Image:
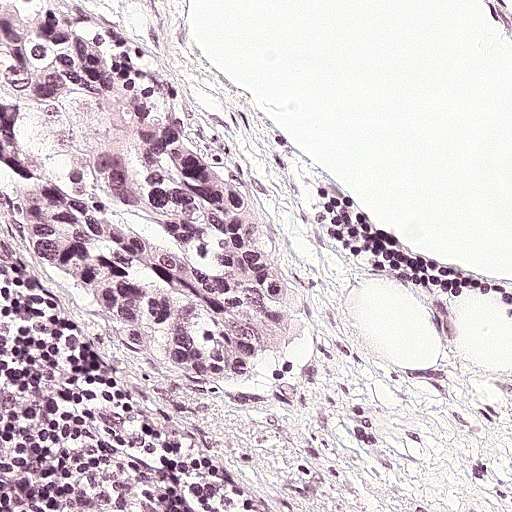
H&E-stained section of a sentinel lymph node (breast cancer), from a whole-slide image, viewed at about 20×: the field is about 0.25 mm across.
Question:
Is there metastatic carcinoma in this field?
Answer:
Yes.
Metastatic tumour outline, simplified to 15 points and listed clockwise in crop pixels (x, y): (0, 3), (104, 42), (179, 110), (216, 166), (254, 190), (263, 240), (288, 265), (295, 315), (282, 380), (252, 398), (218, 398), (140, 358), (54, 273), (21, 220), (0, 174).
About 25% of this field is tumour.

Image:
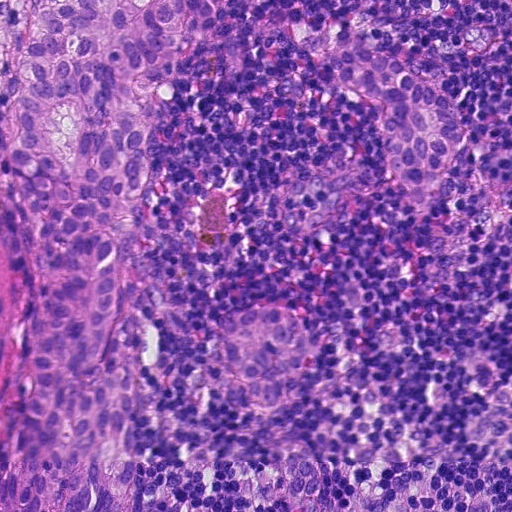
Lymph node section stained with H&E, from a whole-slide image of a breast-cancer sentinel node. Magnification about 20×, about 0.23 mm across the frame.
Question:
Is there metastatic carcinoma in this field?
Answer:
Yes.
Outlines of three tumour regions, largest first (closed clockwise paths, crop pixels): region 1: (43, 0), (242, 0), (192, 17), (146, 82), (167, 101), (141, 147), (150, 172), (116, 244), (123, 296), (107, 347), (106, 364), (126, 362), (138, 390), (120, 434), (136, 466), (122, 511), (2, 511), (35, 383), (9, 119), (36, 11); region 2: (349, 24), (366, 46), (383, 50), (446, 89), (461, 122), (463, 140), (433, 206), (416, 211), (405, 186), (382, 158), (379, 102), (344, 91), (326, 59), (310, 58), (299, 42), (311, 34); region 3: (242, 306), (286, 306), (305, 318), (314, 338), (313, 360), (306, 382), (294, 399), (275, 408), (252, 408), (212, 392), (199, 374), (219, 334), (222, 313).
The annotated tumour makes up about 30% of the crop.

Image:
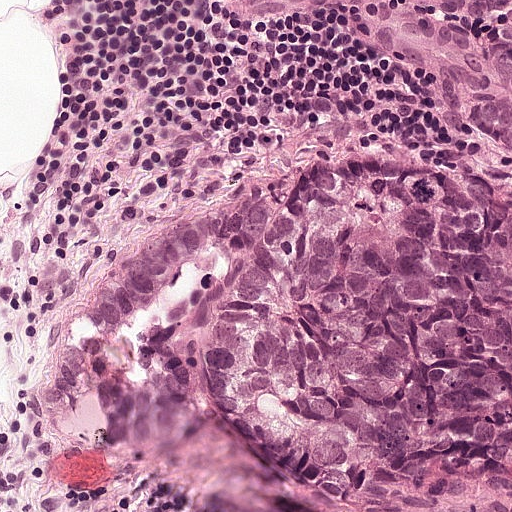
A 0.25-mm field of an H&E-stained sentinel lymph node from a breast-cancer patient (whole-slide image), shown at about 20×.
Question:
Is there metastatic carcinoma in this field?
Answer:
Yes.
Boundaries of two metastatic tumour regions, simplified and listed clockwise, largest first: region 1: (362, 149), (468, 186), (511, 213), (511, 490), (432, 494), (384, 511), (154, 508), (107, 476), (78, 413), (78, 372), (57, 354), (134, 238), (278, 163); region 2: (511, 0), (511, 165), (434, 122), (394, 83), (391, 70), (380, 58), (348, 38), (332, 31), (266, 26), (234, 13), (234, 2).
About 60% of this field is tumour.

Image:
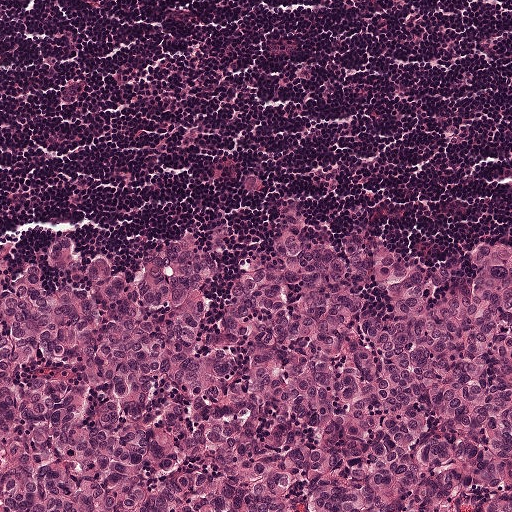
Lymph node section stained with H&E, from a whole-slide image of a breast-cancer sentinel node. Magnification about 10×, about 0.5 mm across the frame.
Question:
Is there metastatic carcinoma in this field?
Answer:
Yes.
Metastatic tumour outline, simplified to 10 points and listed clockwise in crop pixels (x, y): (270, 209), (331, 226), (511, 223), (511, 511), (0, 511), (0, 246), (38, 244), (72, 222), (152, 248), (207, 216).
About 55% of this field is tumour.